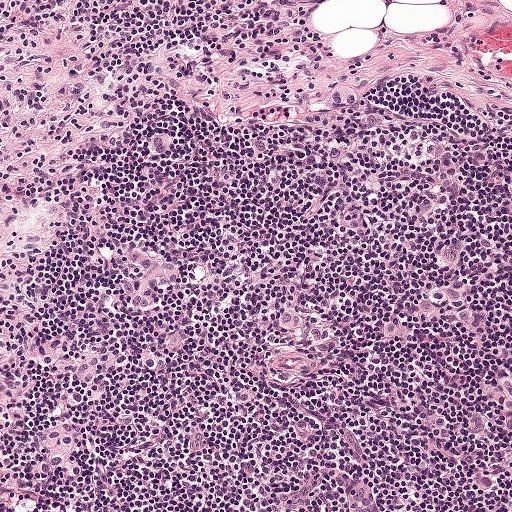
A 0.5-mm field of an H&E-stained sentinel lymph node from a breast-cancer patient (whole-slide image), shown at about 10×.